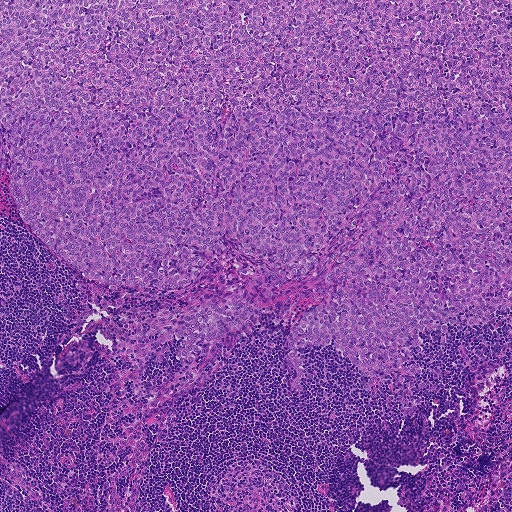
A 0.93-mm field of an H&E-stained sentinel lymph node from a breast-cancer patient (whole-slide image), shown at about 5×.
One metastatic tumour region; its boundary, reduced to 23 corners and listed clockwise: (0, 0), (511, 0), (511, 313), (418, 335), (402, 365), (417, 364), (426, 388), (396, 372), (372, 398), (371, 378), (329, 345), (298, 348), (313, 378), (294, 391), (295, 295), (188, 366), (147, 316), (266, 269), (228, 247), (179, 291), (107, 290), (34, 236), (3, 171).
The annotated tumour makes up about 60% of the crop.